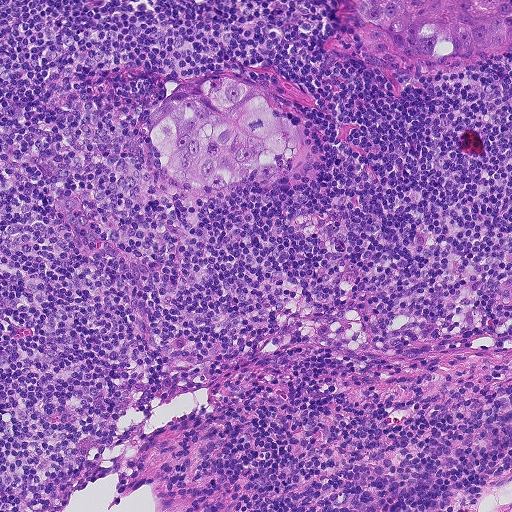
H&E-stained section of a sentinel lymph node (breast cancer), from a whole-slide image, viewed at about 10×: the field is about 0.46 mm across.
Two metastatic tumour regions, each outlined as a closed clockwise path in crop pixels (x, y), largest first: region 1: (213, 76), (232, 76), (252, 84), (278, 114), (297, 123), (304, 141), (299, 160), (280, 172), (261, 174), (223, 191), (182, 188), (164, 180), (152, 164), (145, 143), (150, 124), (194, 84); region 2: (349, 0), (511, 0), (511, 53), (453, 74), (412, 71), (373, 59), (357, 47).
About 10% of this field is tumour.